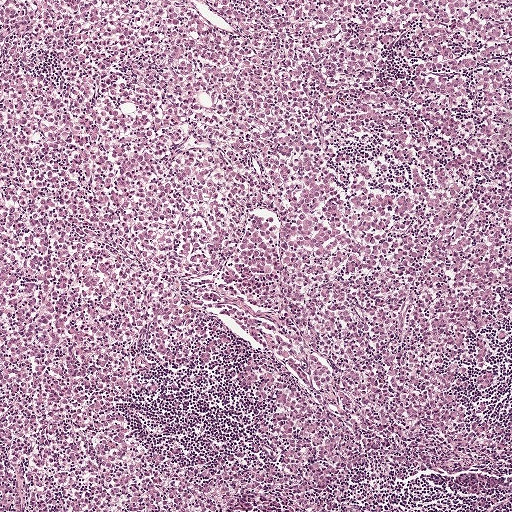
H&E-stained section of a sentinel lymph node (breast cancer), from a whole-slide image, viewed at about 5×: the field is about 1 mm across.
Metastatic tumour is annotated in this field.
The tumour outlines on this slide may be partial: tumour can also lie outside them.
Outlines of three tumour regions, largest first (closed clockwise paths, crop pixels): region 1: (32, 0), (192, 4), (202, 60), (188, 90), (249, 194), (230, 247), (145, 334), (48, 334), (12, 319), (0, 303), (0, 78), (53, 66); region 2: (334, 147), (410, 152), (511, 197), (511, 373), (402, 434), (380, 432), (320, 389), (281, 323), (274, 265), (284, 204), (308, 160); region 3: (511, 0), (511, 81), (489, 65), (484, 36), (466, 1).
About 45% of the image area is annotated as tumour.